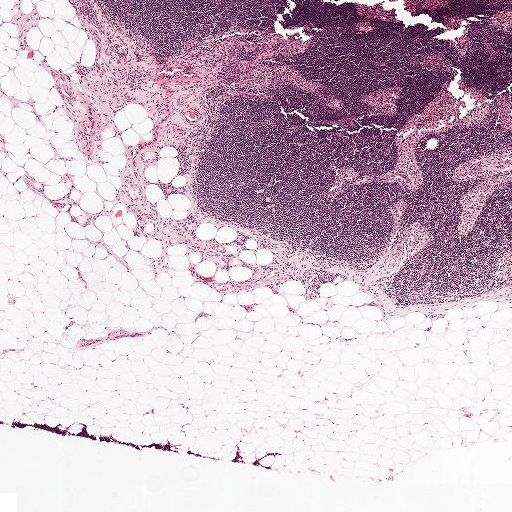
Lymph node section stained with H&E, from a whole-slide image of a breast-cancer sentinel node. Magnification about 2.5×, about 2.0 mm across the frame.